This is a crop of a whole-slide image: an H&E-stained breast-cancer sentinel lymph node section at roughly 20× magnification (the crop spans about 0.25 mm).
Image:
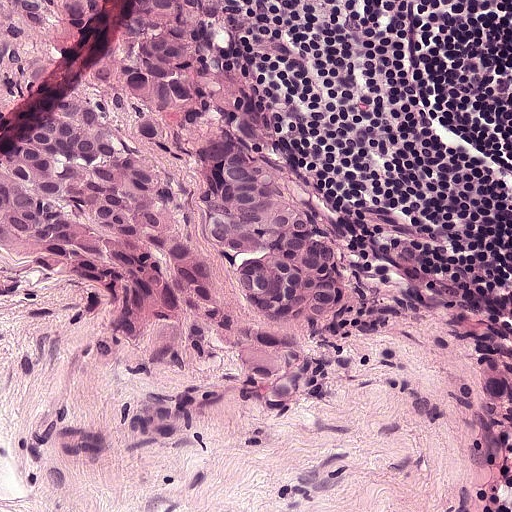
Question:
Where is the metastatic tumour in this field?
Answer:
Metastatic tumour outline, simplified to 11 points and listed clockwise in crop pixels (x, y): (0, 0), (208, 0), (352, 258), (358, 299), (320, 336), (284, 336), (243, 318), (206, 278), (196, 344), (180, 344), (2, 250).
About 35% of this field is tumour.